Image:
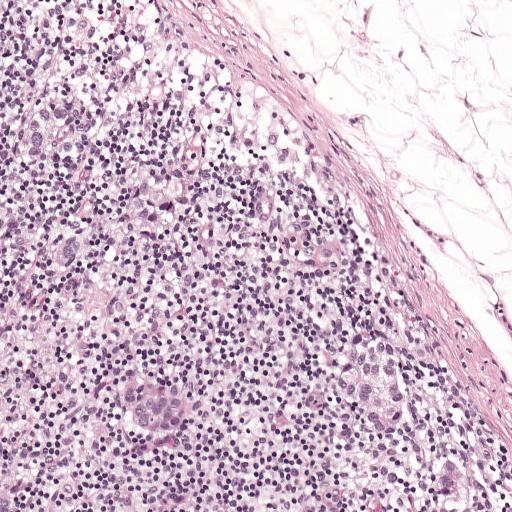
This is a crop of a whole-slide image: an H&E-stained breast-cancer sentinel lymph node section at roughly 10× magnification (the crop spans about 0.5 mm).
Question:
Where is the metastatic tumour in this field?
Answer:
Boundaries of seven metastatic tumour regions, simplified and listed clockwise, largest first: region 1: (84, 90), (108, 108), (106, 135), (91, 154), (44, 179), (20, 177), (8, 154), (5, 130), (19, 105), (45, 95); region 2: (368, 334), (405, 346), (416, 372), (418, 399), (412, 426), (391, 435), (367, 432), (350, 416), (342, 394), (345, 370), (353, 347); region 3: (149, 177), (180, 183), (195, 206), (166, 245), (142, 250), (121, 243), (104, 224), (103, 197), (119, 180); region 4: (154, 376), (190, 382), (201, 404), (195, 430), (173, 445), (147, 447), (127, 434), (120, 411), (133, 387); region 5: (456, 444), (478, 456), (480, 483), (464, 502), (435, 500), (426, 478), (432, 452), (431, 445); region 6: (0, 481), (16, 481), (24, 500), (21, 511), (0, 511); region 7: (348, 502), (357, 511), (317, 511), (339, 507).
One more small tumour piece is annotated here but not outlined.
Tumour covers about 10% of the frame.